Question: 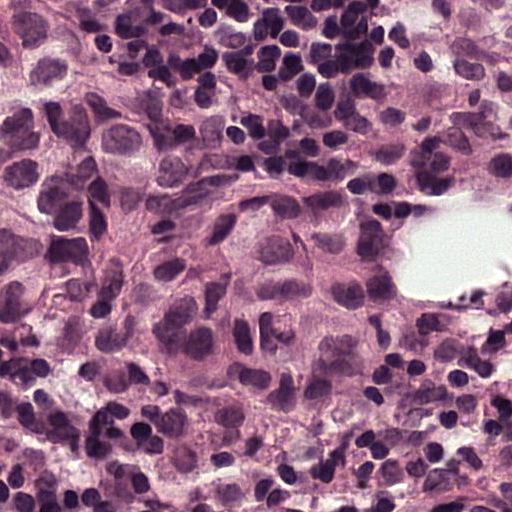
About what magnification does this crop show?

Choices:
 (A) about 40×
 (B) about 10×
 (C) about 5×
 (D) about 20×
 (E) about 2.5×

Answer: (A) about 40×
H&E-stained section of a sentinel lymph node (breast cancer), from a whole-slide image, viewed at about 40×: the field is about 0.12 mm across.
The outlined metastatic tumour's edge, as a closed clockwise path of 15 points: (0, 0), (101, 0), (205, 63), (247, 152), (276, 178), (357, 165), (407, 181), (449, 394), (429, 426), (384, 455), (265, 472), (173, 468), (118, 434), (92, 386), (2, 326).
About 55% of this field is tumour.